Image:
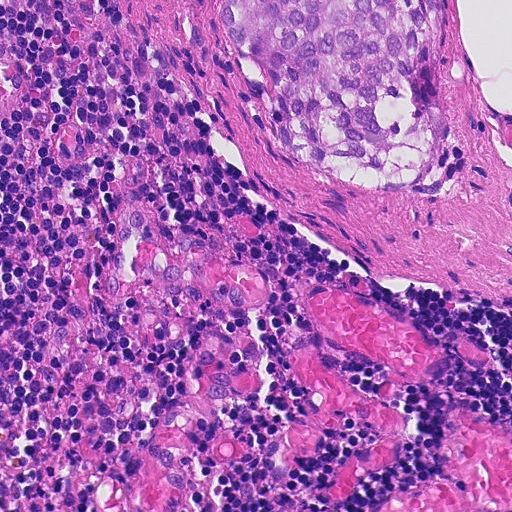
A 0.23-mm field of an H&E-stained sentinel lymph node from a breast-cancer patient (whole-slide image), shown at about 20×.
Question:
Where is the metastatic tumour in this field? Give each region's outline as (x, y) pixel points.
Answer:
One metastatic tumour region; its boundary, reduced to 10 corners and listed clockwise: (217, 0), (447, 0), (432, 72), (450, 128), (454, 184), (440, 196), (382, 192), (290, 158), (275, 143), (218, 18).
About 15% of the image area is annotated as tumour.